This is a crop of a whole-slide image: an H&E-stained breast-cancer sentinel lymph node section at roughly 5× magnification (the crop spans about 1 mm).
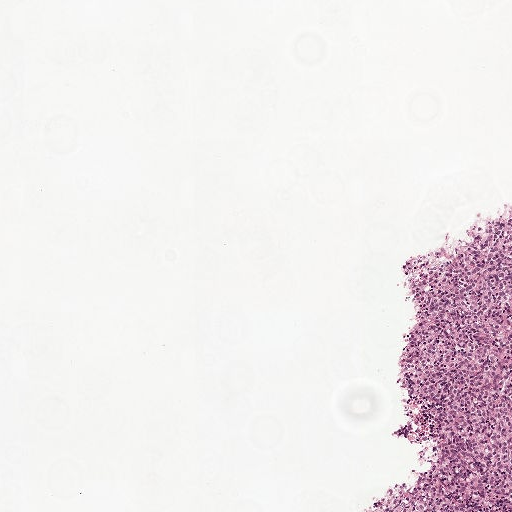
Question: Trace the edge of each tumour region in this crop, as (x, y) pixel points.
Answer: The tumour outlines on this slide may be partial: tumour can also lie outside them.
Tumour region outline (a closed clockwise path, crop pixels): (511, 215), (511, 511), (388, 511), (434, 476), (434, 453), (411, 419), (411, 376), (423, 358), (411, 301), (415, 264), (431, 251).
The annotated tumour makes up about 10% of the crop.